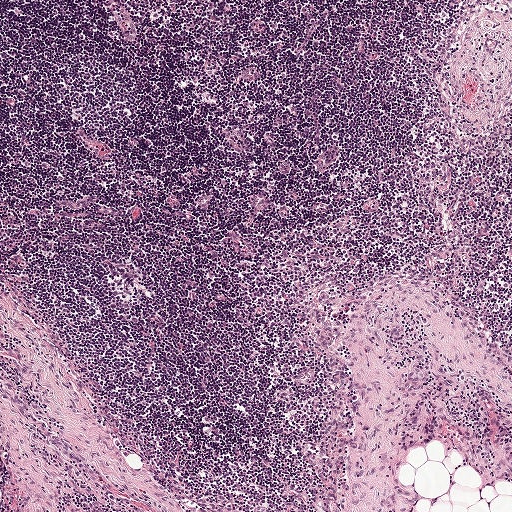
H&E-stained section of a sentinel lymph node (breast cancer), from a whole-slide image, viewed at about 5×: the field is about 1 mm across.